A 0.25-mm field of an H&E-stained sentinel lymph node from a breast-cancer patient (whole-slide image), shown at about 20×.
Image:
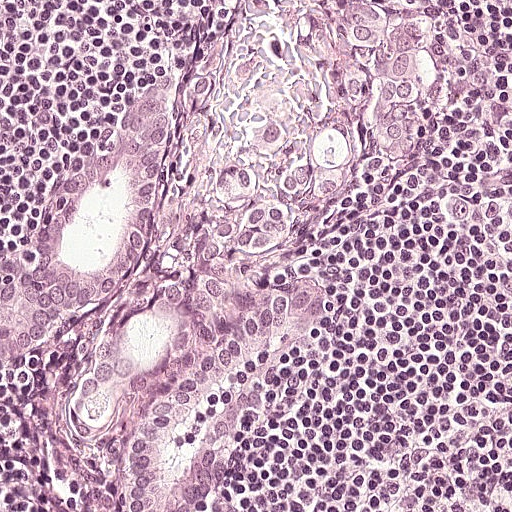
Question:
Show where the tumour is in this image.
Answer:
Four metastatic tumour regions, each outlined as a closed clockwise path in crop pixels (x, y), largest first: region 1: (250, 46), (261, 73), (356, 136), (354, 186), (340, 202), (316, 204), (316, 220), (298, 239), (246, 255), (228, 294), (200, 318), (162, 380), (100, 432), (78, 433), (66, 426), (63, 405), (156, 274), (178, 226), (220, 194), (222, 158), (246, 122), (224, 91), (224, 73); region 2: (140, 72), (160, 80), (176, 98), (176, 131), (152, 186), (148, 230), (120, 314), (90, 339), (0, 376), (0, 284), (30, 264), (52, 210), (72, 194); region 3: (311, 276), (329, 278), (337, 291), (332, 315), (304, 331), (288, 354), (195, 511), (122, 511), (118, 464), (146, 399), (168, 374), (246, 308); region 4: (376, 0), (407, 4), (438, 36), (432, 88), (434, 116), (426, 158), (409, 170), (380, 161), (366, 150), (364, 102), (360, 97), (342, 97), (345, 36), (337, 31), (337, 24), (350, 3).
The annotated tumour makes up about 35% of the crop.